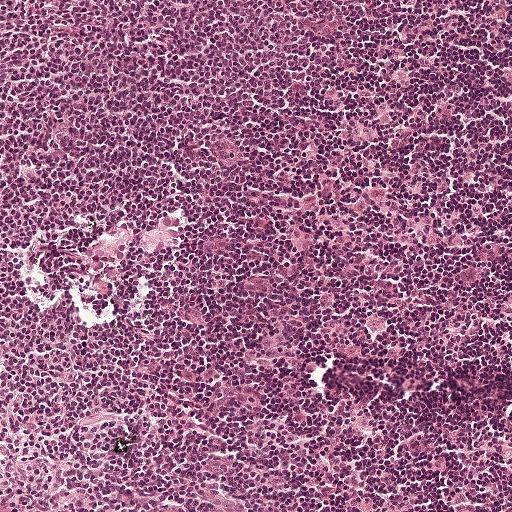
This is a crop of a whole-slide image: an H&E-stained breast-cancer sentinel lymph node section at roughly 10× magnification (the crop spans about 0.5 mm).
Question: Does this lymph node field contain metastatic tumour?
Answer: Yes.
Two metastatic tumour regions, each outlined as a closed clockwise path in crop pixels (x, y), largest first: region 1: (109, 225), (129, 225), (134, 229), (134, 235), (123, 261), (115, 266), (104, 267), (84, 256), (84, 248), (87, 238), (100, 236), (109, 231); region 2: (182, 205), (187, 226), (186, 240), (180, 247), (164, 247), (156, 254), (152, 254), (142, 248), (139, 240), (146, 229), (156, 226), (158, 221), (162, 220), (161, 218).
The annotated tumour makes up under 5% of the crop.